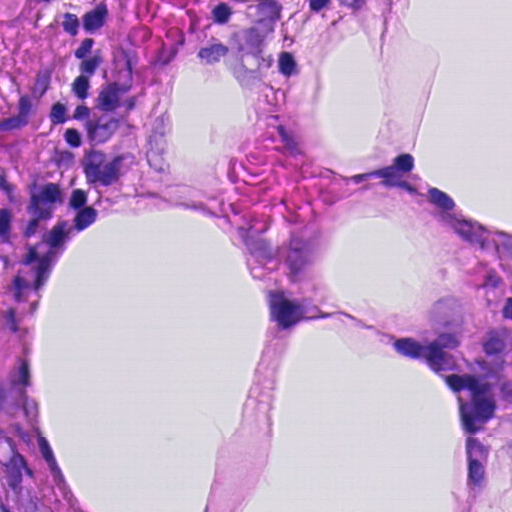
H&E-stained section of a sentinel lymph node (breast cancer), from a whole-slide image, viewed at about 40×: the field is about 0.12 mm across.
Boundaries of two metastatic tumour regions, simplified and listed clockwise, largest first: region 1: (203, 0), (247, 15), (322, 17), (330, 0), (365, 0), (384, 113), (414, 182), (473, 231), (511, 236), (511, 511), (458, 511), (467, 399), (407, 348), (352, 322), (277, 333), (252, 269), (207, 207), (130, 194), (126, 113), (179, 56); region 2: (0, 256), (30, 378), (49, 511), (0, 511).
About 35% of this field is tumour.